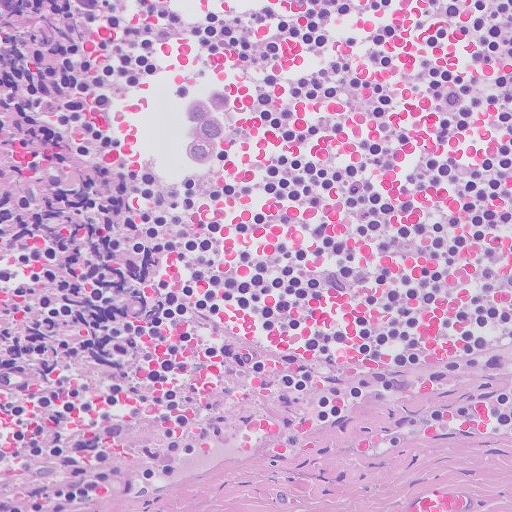
H&E-stained section of a sentinel lymph node (breast cancer), from a whole-slide image, viewed at about 20×: the field is about 0.26 mm across.
The outlined metastatic tumour's edge, as a closed clockwise path of 6 points: (242, 82), (242, 132), (210, 175), (176, 168), (178, 107), (199, 88).
Under 5% of the image area is annotated as tumour.